Image:
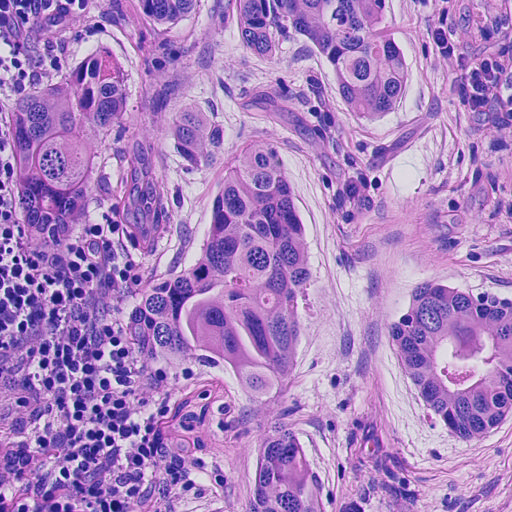
Lymph node section stained with H&E, from a whole-slide image of a breast-cancer sentinel node. Magnification about 20×, about 0.23 mm across the frame.
Question:
Outline the metastatic carcinoma in this image, as closed paths of (x, y) pixel coordinates.
Answer:
Tumour region outline (a closed clockwise path, crop pixels): (100, 0), (511, 0), (511, 419), (442, 460), (404, 443), (369, 378), (350, 415), (340, 511), (178, 511), (242, 467), (224, 384), (138, 346), (122, 308), (182, 250), (202, 179), (135, 125), (95, 202), (63, 230), (26, 207), (10, 168), (10, 124), (28, 86), (96, 37).
About 70% of the image area is annotated as tumour.